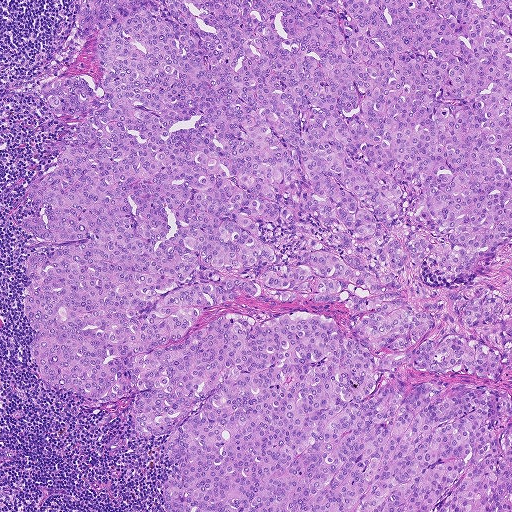
A 0.93-mm field of an H&E-stained sentinel lymph node from a breast-cancer patient (whole-slide image), shown at about 5×.
Question: Where is the metastatic tumour in this field? Give each region's outline as (x, y) pixel points.
Answer: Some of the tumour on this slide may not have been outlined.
Metastatic tumour outline, simplified to 21 points and listed clockwise in crop pixels (x, y): (511, 0), (511, 366), (490, 382), (396, 368), (511, 397), (511, 511), (166, 511), (174, 430), (136, 431), (135, 390), (99, 406), (45, 386), (22, 307), (30, 249), (48, 244), (18, 226), (78, 116), (40, 86), (78, 76), (102, 97), (80, 6).
The annotated tumour makes up about 85% of the crop.